Question: 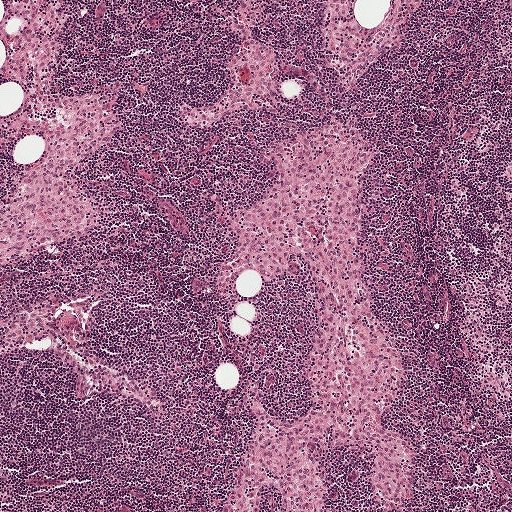
H&E-stained section of a sentinel lymph node (breast cancer), from a whole-slide image, viewed at about 5×: the field is about 1 mm across.
Estimate the proportion of this field that is metastatic tumour.

Choices:
 (A) about 25% to 45%
 (B) about 10% to 20%
 (C) about 5% or less
 (D) none: no tumour is outlined
 (E) about 50% or more

Answer: (D) none: no tumour is outlined
No metastatic tumour is outlined in this field.